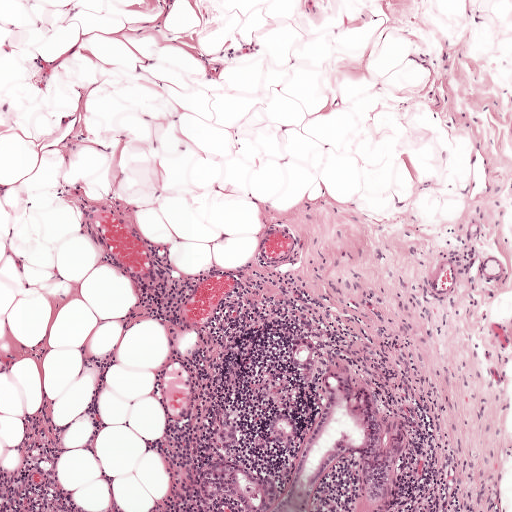
This is a crop of a whole-slide image: an H&E-stained breast-cancer sentinel lymph node section at roughly 5× magnification (the crop spans about 1 mm).
Tumour region outline (a closed clockwise path, crop pixels): (294, 328), (397, 390), (412, 416), (415, 446), (400, 511), (231, 511), (216, 472), (197, 448), (196, 420), (222, 405), (224, 437), (250, 454), (278, 460), (266, 432), (274, 403), (302, 405), (276, 352).
Tumour covers about 10% of the frame.